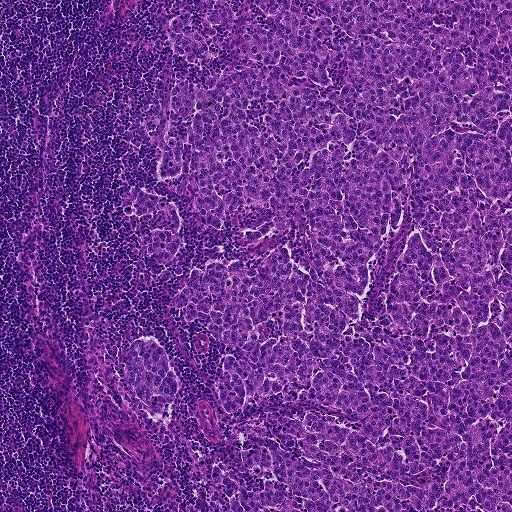
A 0.93-mm field of an H&E-stained sentinel lymph node from a breast-cancer patient (whole-slide image), shown at about 5×.
Boundaries of three metastatic tumour regions, simplified and listed clockwise, largest first: region 1: (511, 0), (511, 511), (231, 511), (210, 473), (262, 492), (274, 418), (358, 428), (301, 386), (222, 412), (231, 347), (169, 301), (284, 242), (311, 278), (297, 212), (202, 220), (188, 134), (158, 180), (176, 81), (272, 71), (214, 25), (190, 65), (169, 18), (264, 32), (253, 2); region 2: (150, 338), (156, 342), (166, 354), (169, 370), (176, 375), (177, 383), (177, 390), (171, 404), (152, 415), (146, 411), (133, 393), (125, 377), (124, 369), (127, 354), (134, 340); region 3: (134, 186), (142, 186), (143, 191), (166, 199), (173, 203), (178, 209), (180, 217), (180, 241), (178, 249), (169, 260), (161, 261), (154, 260), (149, 255), (144, 240), (151, 226), (151, 219), (144, 216), (129, 216), (122, 211), (122, 196).
About 60% of this field is tumour.